Image:
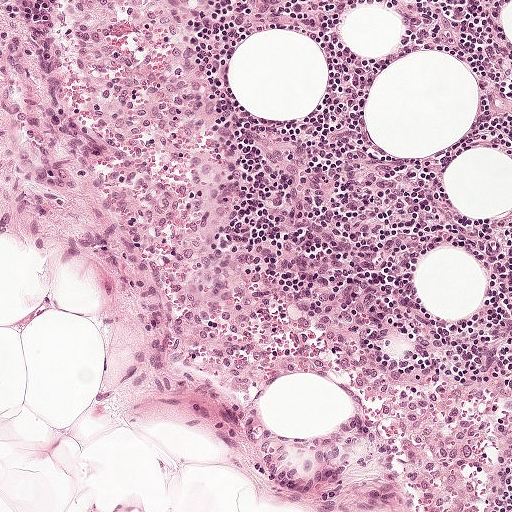
A 0.5-mm field of an H&E-stained sentinel lymph node from a breast-cancer patient (whole-slide image), shown at about 10×.
Question:
Does this lymph node field contain metastatic tumour?
Answer:
No: no metastatic tumour is outlined anywhere in this field.